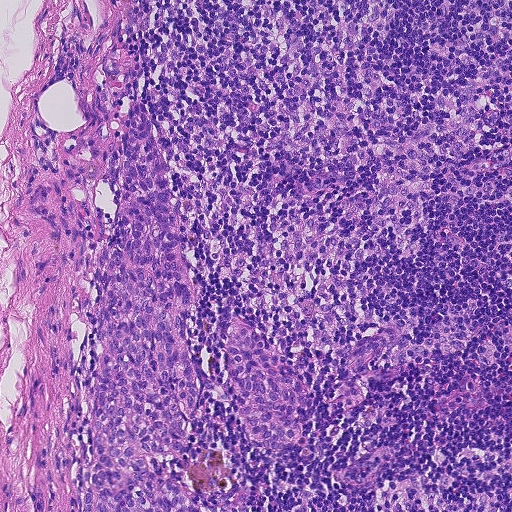
H&E-stained section of a sentinel lymph node (breast cancer), from a whole-slide image, viewed at about 10×: the field is about 0.46 mm across.
Question: Show where the tumour is in this image.
Answer: Tumour region outline (a closed clockwise path, crop pixels): (142, 100), (178, 216), (194, 364), (224, 381), (235, 314), (280, 349), (313, 394), (302, 435), (270, 452), (253, 444), (225, 385), (206, 383), (190, 455), (227, 455), (240, 470), (242, 507), (82, 511), (85, 398), (103, 344), (92, 328), (92, 274), (116, 221), (128, 108).
The annotated tumour makes up about 15% of the crop.